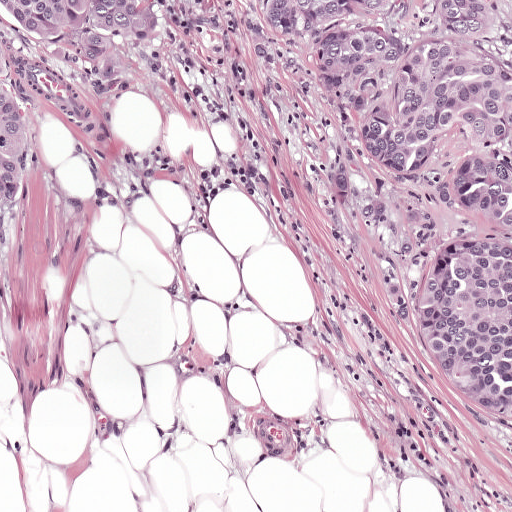
This is a crop of a whole-slide image: an H&E-stained breast-cancer sentinel lymph node section at roughly 10× magnification (the crop spans about 0.5 mm).
Boundaries of two metastatic tumour regions, simplified and listed clockwise, largest first: region 1: (195, 0), (511, 0), (511, 455), (310, 225); region 2: (0, 0), (157, 0), (150, 74), (122, 84), (108, 108), (108, 171), (48, 104), (36, 122), (28, 168), (0, 212).
About 40% of the image area is annotated as tumour.